A 0.23-mm field of an H&E-stained sentinel lymph node from a breast-cancer patient (whole-slide image), shown at about 20×.
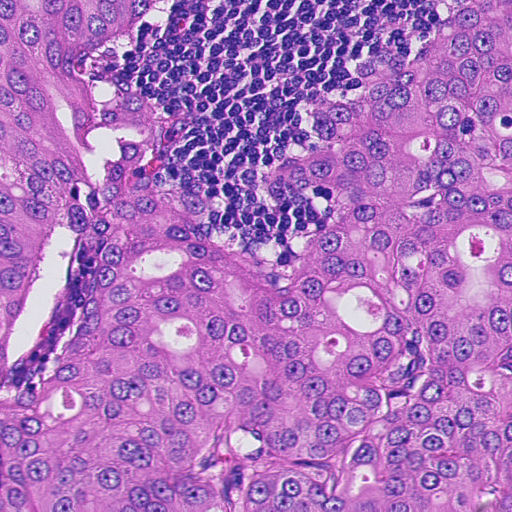
The outlined metastatic tumour's edge, as a closed clockwise path of 15 points: (0, 0), (159, 0), (96, 60), (155, 102), (179, 176), (222, 234), (282, 262), (312, 238), (326, 194), (268, 188), (324, 86), (461, 0), (511, 0), (511, 511), (0, 511).
About 85% of this field is tumour.